Question: 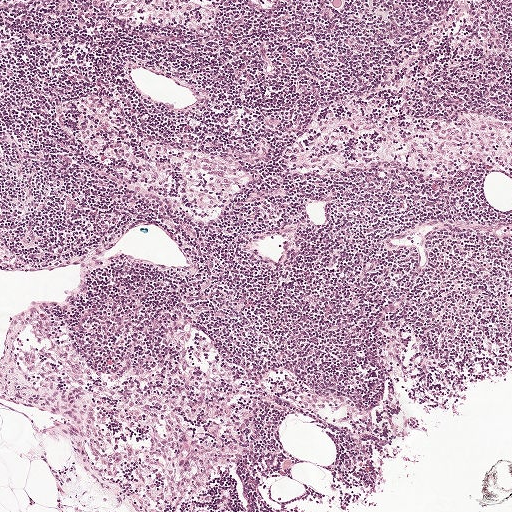
At roughly what magnification is this field shown?

Choices:
 (A) about 10×
 (B) about 40×
 (C) about 5×
 (D) about 2.5×
 (E) about 20×

Answer: (C) about 5×
H&E-stained section of a sentinel lymph node (breast cancer), from a whole-slide image, viewed at about 5×: the field is about 1 mm across.